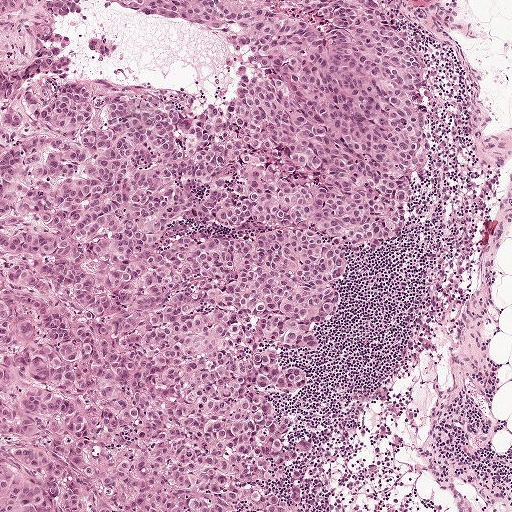
Lymph node section stained with H&E, from a whole-slide image of a breast-cancer sentinel node. Magnification about 5×, about 1 mm across the frame.
Tumour region outline (a closed clockwise path, crop pixels): (0, 0), (400, 0), (413, 17), (437, 93), (441, 157), (407, 235), (360, 256), (325, 347), (297, 357), (311, 392), (274, 398), (315, 446), (306, 511), (0, 511).
About 75% of the image area is annotated as tumour.